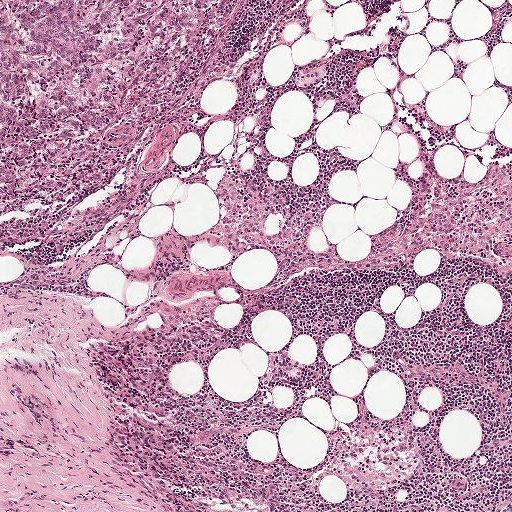
A 1-mm field of an H&E-stained sentinel lymph node from a breast-cancer patient (whole-slide image), shown at about 5×.
Metastatic tumour outline, simplified to 6 points and listed clockwise in crop pixels (x, y): (0, 0), (265, 0), (237, 72), (148, 205), (101, 229), (1, 242).
Tumour covers about 20% of the frame.